Question: 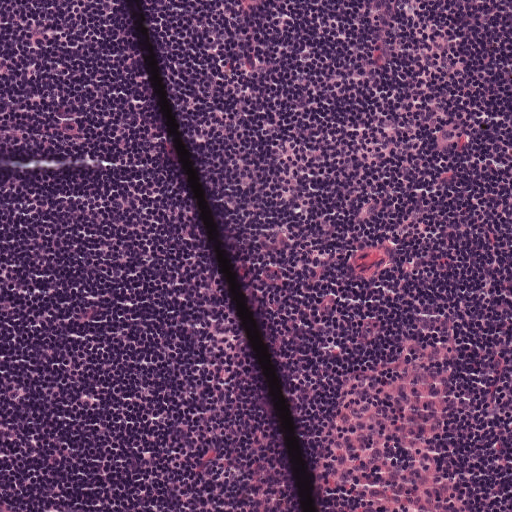
About what magnification does this crop show?

Choices:
 (A) about 5×
 (B) about 2.5×
 (C) about 20×
 (D) about 40×
 (E) about 10×

Answer: (E) about 10×
A 0.5-mm field of an H&E-stained sentinel lymph node from a breast-cancer patient (whole-slide image), shown at about 10×.